This is a crop of a whole-slide image: an H&E-stained breast-cancer sentinel lymph node section at roughly 10× magnification (the crop spans about 0.5 mm).
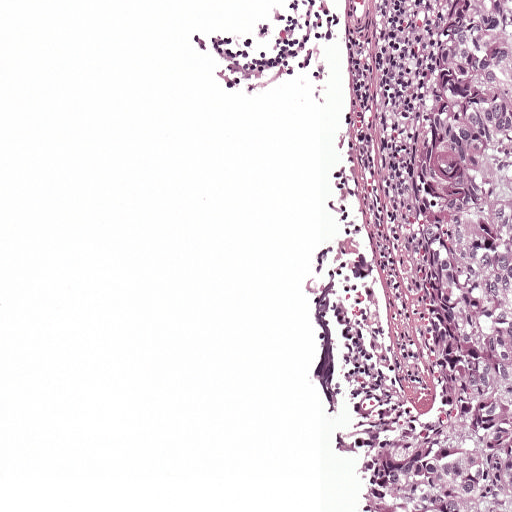
Metastatic tumour outline, simplified to 8 points and listed clockwise in crop pixels (x, y): (420, 0), (511, 0), (511, 511), (361, 511), (370, 445), (415, 381), (424, 331), (402, 181).
Tumour covers about 20% of the frame.